This is a crop of a whole-slide image: an H&E-stained breast-cancer sentinel lymph node section at roughly 2.5× magnification (the crop spans about 1.9 mm).
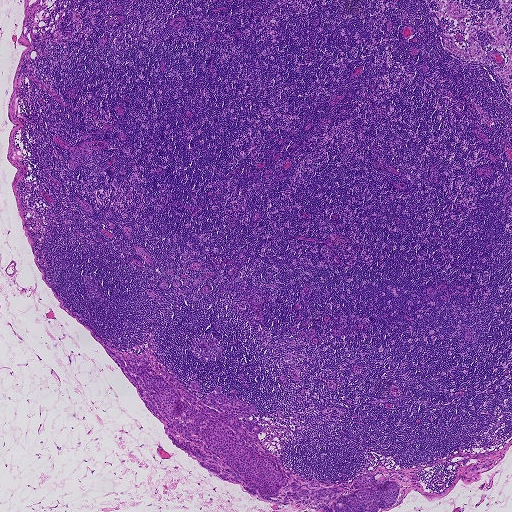
The outlined metastatic tumour's edge, as a closed clockwise path of 23 points: (91, 333), (109, 347), (149, 354), (190, 392), (198, 399), (220, 385), (230, 397), (236, 389), (232, 397), (258, 410), (251, 414), (263, 430), (259, 439), (300, 477), (341, 486), (382, 472), (400, 488), (396, 502), (323, 511), (309, 504), (278, 505), (209, 474), (175, 446).
About 5% of this field is tumour.